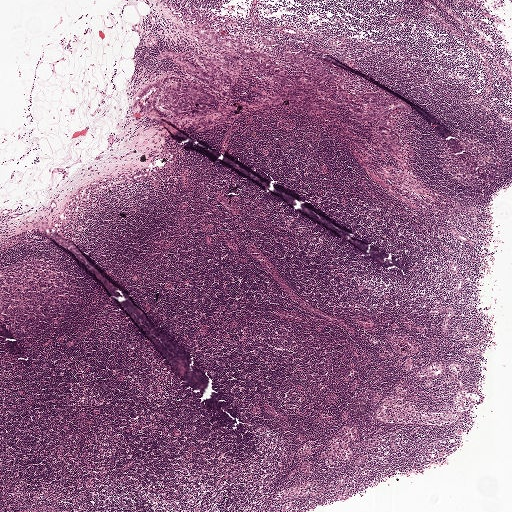
H&E-stained section of a sentinel lymph node (breast cancer), from a whole-slide image, viewed at about 2.5×: the field is about 2.0 mm across.
Question: Where is the metastatic tumour in this field?
Answer: Six metastatic tumour regions, each outlined as a closed clockwise path in crop pixels (x, y), largest first: region 1: (172, 75), (185, 80), (213, 95), (218, 102), (217, 110), (198, 118), (181, 118), (162, 124), (140, 116), (134, 99), (144, 86), (161, 77); region 2: (306, 76), (323, 85), (344, 90), (353, 95), (371, 92), (390, 95), (405, 103), (411, 113), (395, 114), (391, 120), (391, 124), (400, 132), (407, 152), (398, 156), (388, 153), (382, 147), (378, 137), (378, 124), (357, 122), (345, 106), (303, 91), (294, 82), (294, 77); region 3: (186, 49), (196, 55), (214, 55), (221, 61), (222, 54), (232, 54), (237, 57), (240, 72), (236, 84), (226, 90), (228, 93), (226, 96), (221, 96), (204, 84), (183, 73), (170, 61), (156, 58), (157, 53), (163, 50); region 4: (198, 24), (242, 43), (258, 47), (276, 62), (282, 70), (281, 73), (273, 74), (259, 68), (237, 52), (217, 47), (194, 33), (194, 28); region 5: (301, 51), (340, 67), (346, 74), (345, 84), (340, 85), (326, 83), (305, 74), (287, 62), (284, 55), (285, 52); region 6: (263, 36), (267, 38), (268, 40), (270, 39), (273, 40), (276, 40), (276, 44), (268, 46), (266, 46), (262, 44), (260, 42), (260, 38).
Tumour covers about 5% of the frame.